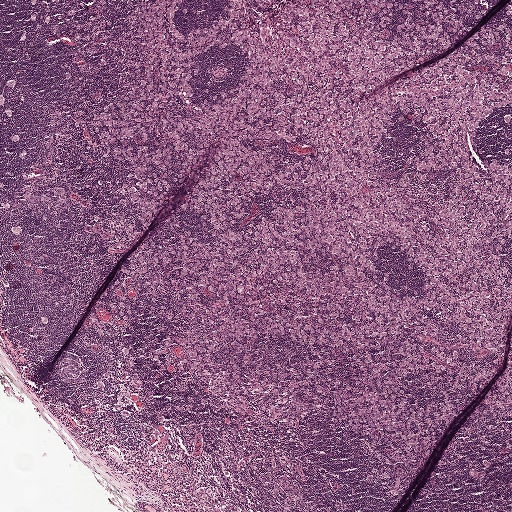
Lymph node section stained with H&E, from a whole-slide image of a breast-cancer sentinel node. Magnification about 2.5×, about 2.0 mm across the frame.
Metastatic tumour is annotated in this field.
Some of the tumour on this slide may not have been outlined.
Tumour region outline (a closed clockwise path, crop pixels): (133, 0), (190, 34), (226, 0), (496, 4), (365, 100), (511, 9), (511, 107), (468, 149), (511, 164), (475, 396), (503, 372), (511, 328), (511, 425), (471, 395), (395, 463), (272, 413), (266, 338), (166, 381), (153, 256), (205, 228), (130, 219), (130, 174), (99, 150), (89, 124).
About 55% of the image area is annotated as tumour.